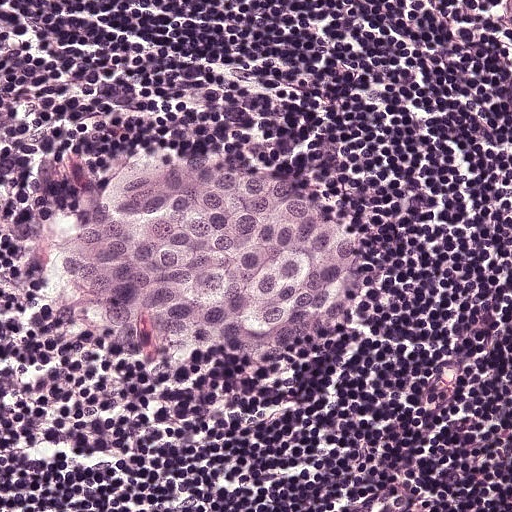
This is a crop of a whole-slide image: an H&E-stained breast-cancer sentinel lymph node section at roughly 20× magnification (the crop spans about 0.25 mm).
Tumour region outline (a closed clockwise path, crop pixels): (152, 152), (238, 158), (337, 194), (354, 228), (355, 266), (342, 317), (326, 338), (126, 336), (66, 311), (48, 280), (58, 212).
Tumour covers about 20% of the frame.